H&E-stained section of a sentinel lymph node (breast cancer), from a whole-slide image, viewed at about 40×: the field is about 0.12 mm across.
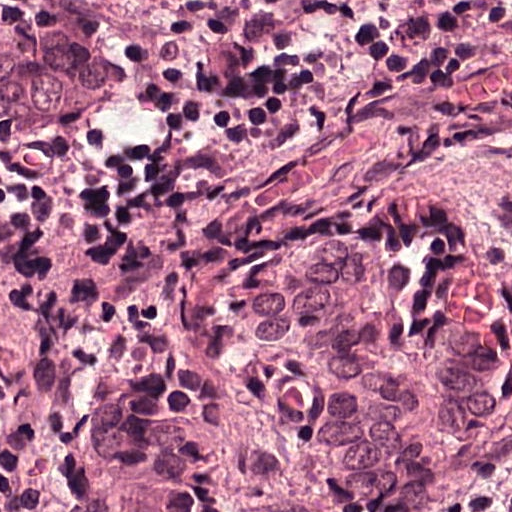
Two metastatic tumour regions, each outlined as a closed clockwise path in crop pixels (x, y), largest first: region 1: (379, 273), (409, 286), (443, 313), (456, 341), (511, 366), (511, 511), (164, 511), (140, 504), (136, 443), (281, 382), (306, 304); region 2: (88, 25), (134, 36), (179, 116), (177, 145), (154, 163), (86, 186), (2, 198), (0, 48), (24, 48).
The annotated tumour makes up about 30% of the crop.